Question: 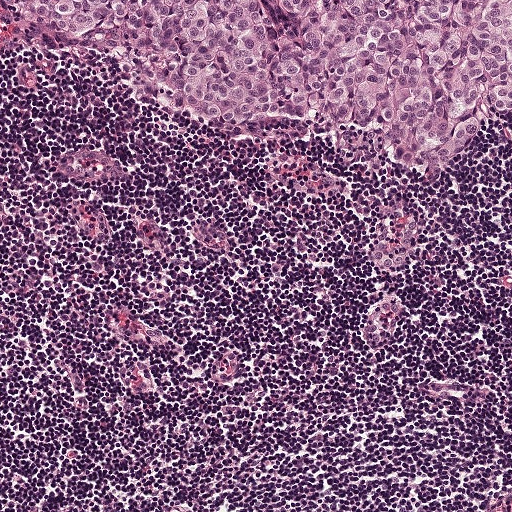
H&E-stained section of a sentinel lymph node (breast cancer), from a whole-slide image, viewed at about 10×: the field is about 0.5 mm across.
About how much of this crop is taken up by metastatic carcinoma?

Choices:
 (A) none: no tumour is outlined
 (B) about 50% or more
 (C) about 10% to 20%
 (D) about 5% or less
 (E) about 25% to 45%

Answer: (C) about 10% to 20%
About 20% of the field is tumour.
Tumour region outline (a closed clockwise path, crop pixels): (0, 0), (511, 0), (511, 113), (474, 162), (394, 168), (274, 124), (178, 116), (90, 54).